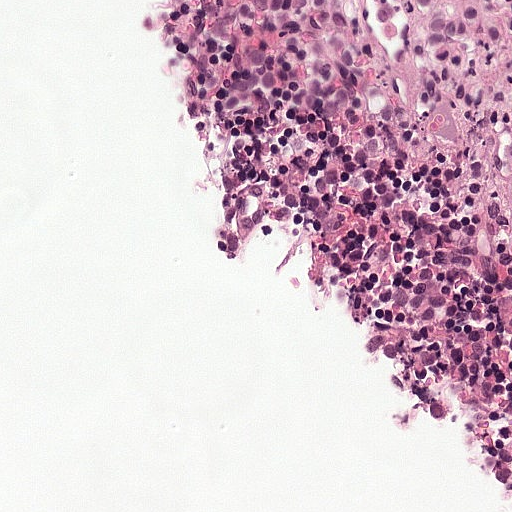
A 0.25-mm field of an H&E-stained sentinel lymph node from a breast-cancer patient (whole-slide image), shown at about 20×.
This field holds annotated metastatic tumour.
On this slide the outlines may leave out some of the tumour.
Tumour region outline (a closed clockwise path, crop pixels): (171, 0), (511, 0), (511, 511), (454, 511), (362, 414), (204, 134), (185, 86).
The annotated tumour makes up about 45% of the crop.